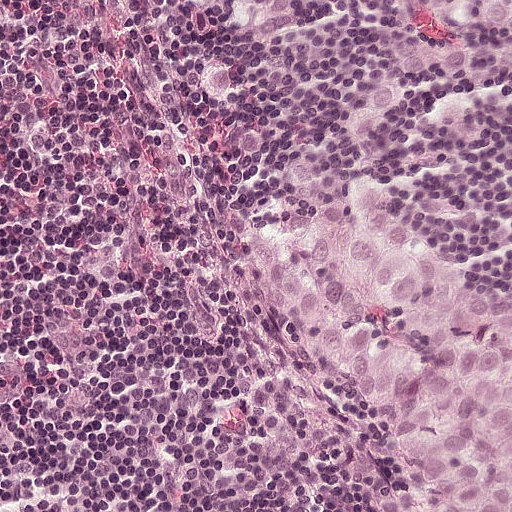
Lymph node section stained with H&E, from a whole-slide image of a breast-cancer sentinel node. Magnification about 20×, about 0.25 mm across the frame.
This field holds annotated metastatic tumour.
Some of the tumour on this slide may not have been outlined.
Tumour region outline (a closed clockwise path, crop pixels): (511, 0), (511, 511), (384, 511), (359, 446), (292, 355), (251, 264), (168, 2).
About 50% of the image area is annotated as tumour.